Lymph node section stained with H&E, from a whole-slide image of a breast-cancer sentinel node. Magnification about 2.5×, about 2.0 mm across the frame.
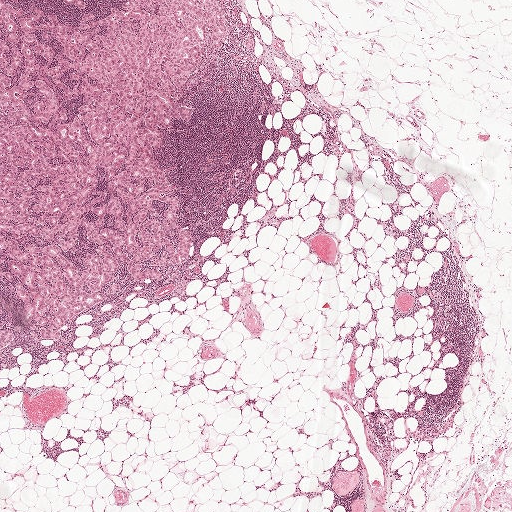
This field holds annotated metastatic tumour.
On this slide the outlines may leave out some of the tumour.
Outlines of two tumour regions, largest first (closed clockwise paths, crop pixels): region 1: (51, 12), (223, 12), (224, 47), (176, 96), (193, 114), (151, 146), (175, 188), (161, 197), (179, 198), (152, 206), (178, 204), (190, 234), (184, 263), (141, 262), (158, 280), (121, 263), (99, 290), (82, 281), (84, 219), (114, 225), (111, 195), (127, 218), (125, 204), (118, 196), (106, 187), (103, 168), (84, 202), (76, 245), (0, 231), (0, 122), (51, 128), (81, 101), (75, 69), (71, 101), (48, 75), (56, 46), (40, 37); region 2: (63, 0), (83, 0), (87, 7), (83, 11), (76, 11).
The annotated tumour makes up about 15% of the crop.